Question: 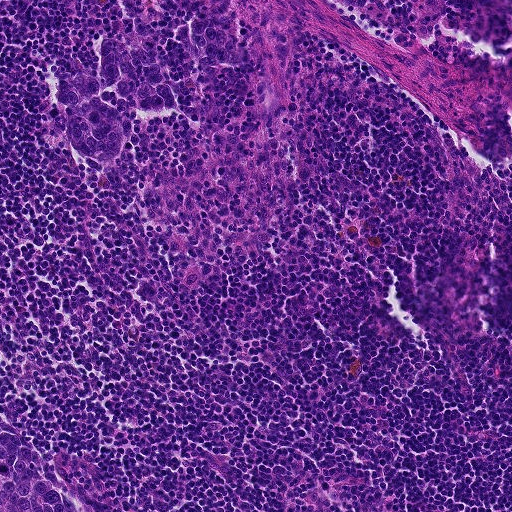
H&E-stained section of a sentinel lymph node (breast cancer), from a whole-slide image, viewed at about 10×: the field is about 0.46 mm across.
Estimate the proportion of this field that is metastatic tumour.

Choices:
 (A) about 5% or less
 (B) about 10% to 20%
 (C) none: no tumour is outlined
 (D) about 25% to 45%
 (E) about 50% or more

Answer: (A) about 5% or less
About 5% of the field is tumour.
Outlines of three tumour regions, largest first (closed clockwise paths, crop pixels): region 1: (105, 39), (115, 39), (158, 56), (175, 96), (174, 106), (154, 113), (133, 104), (120, 88), (100, 91), (102, 102), (122, 118), (127, 139), (125, 150), (116, 158), (106, 160), (76, 148), (70, 138), (63, 107), (56, 99), (54, 89), (64, 72), (95, 78), (101, 70), (100, 48); region 2: (0, 414), (35, 444), (55, 479), (81, 511), (0, 511); region 3: (208, 15), (218, 18), (224, 26), (235, 33), (248, 50), (250, 60), (244, 68), (233, 68), (212, 58), (191, 56), (181, 37), (180, 26).